Image:
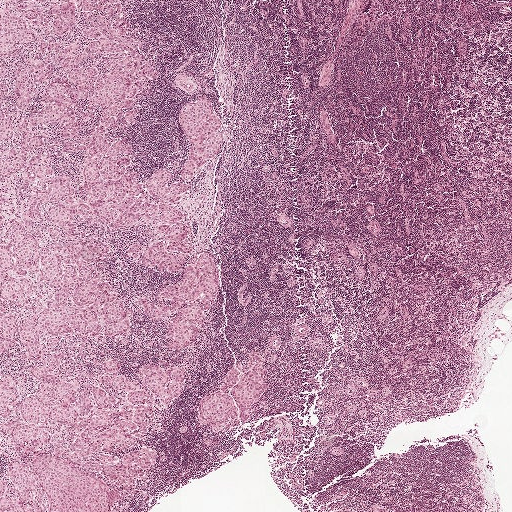
H&E-stained section of a sentinel lymph node (breast cancer), from a whole-slide image, viewed at about 2.5×: the field is about 2.0 mm across.
Question:
Where is the metastatic tumour in this field?
Answer:
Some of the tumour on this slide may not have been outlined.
Metastatic tumour outline, simplified to 24 points and listed clockwise in crop pixels (x, y): (0, 0), (119, 0), (158, 70), (129, 135), (144, 182), (177, 178), (181, 107), (208, 98), (224, 118), (181, 200), (186, 240), (219, 270), (197, 344), (175, 354), (169, 323), (133, 315), (107, 344), (133, 380), (158, 360), (188, 375), (132, 444), (157, 456), (112, 511), (0, 511).
About 30% of the image area is annotated as tumour.